Lymph node section stained with H&E, from a whole-slide image of a breast-cancer sentinel node. Magnification about 10×, about 0.5 mm across the frame.
Image:
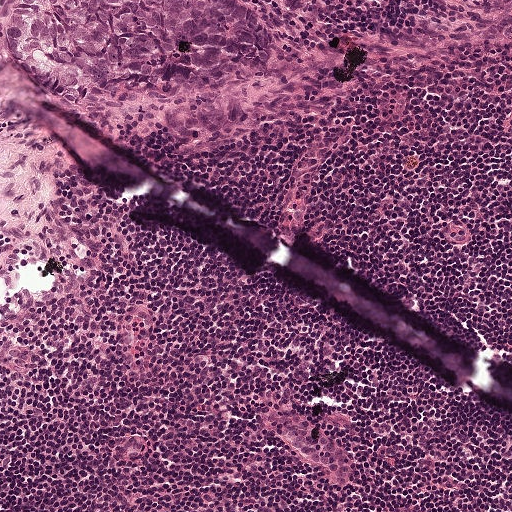
Question:
Does this lymph node field contain metastatic tumour?
Answer:
Yes.
Two metastatic tumour regions, each outlined as a closed clockwise path in crop pixels (x, y), largest first: region 1: (0, 0), (233, 0), (260, 16), (270, 36), (263, 67), (211, 92), (120, 101), (44, 124), (1, 117); region 2: (267, 0), (308, 0), (302, 12), (281, 12).
About 10% of the image area is annotated as tumour.